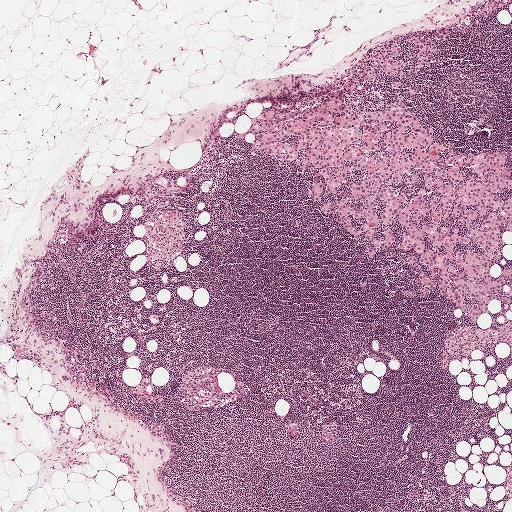
This is a crop of a whole-slide image: an H&E-stained breast-cancer sentinel lymph node section at roughly 2.5× magnification (the crop spans about 2.0 mm).
Question: Does this lymph node field contain metastatic tumour?
Answer: Yes.
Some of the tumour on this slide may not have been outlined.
Boundaries of five metastatic tumour regions, simplified and listed clockwise, largest first: region 1: (369, 66), (385, 83), (359, 80), (345, 99), (357, 114), (401, 95), (432, 127), (431, 145), (511, 151), (511, 245), (498, 239), (493, 256), (511, 268), (511, 295), (498, 293), (510, 310), (491, 299), (470, 322), (439, 275), (421, 296), (406, 258), (421, 253), (396, 248), (408, 231), (398, 221), (393, 243), (370, 258), (365, 231), (353, 238), (321, 210), (328, 197), (308, 197), (322, 174), (256, 151), (253, 133), (234, 139), (271, 105), (310, 108); region 2: (416, 35), (433, 41), (439, 50), (438, 54), (434, 54), (433, 56), (439, 60), (438, 64), (431, 62), (429, 66), (424, 66), (413, 76), (408, 72), (417, 60), (417, 51), (409, 51), (415, 43), (410, 44), (408, 41), (409, 38); region 3: (392, 44), (400, 44), (401, 54), (392, 58), (394, 60), (401, 59), (406, 64), (402, 71), (406, 76), (401, 78), (399, 76), (400, 71), (393, 77), (385, 74), (384, 71), (382, 74), (379, 74), (378, 72), (379, 69), (382, 69), (381, 62), (372, 55), (380, 51), (379, 48), (383, 46), (385, 48), (390, 48); region 4: (444, 31), (447, 32), (449, 35), (449, 39), (439, 41), (431, 37), (432, 34), (437, 32), (441, 32); region 5: (414, 85), (419, 88), (420, 93), (416, 96), (411, 96), (407, 94), (405, 90), (408, 87).
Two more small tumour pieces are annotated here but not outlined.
The annotated tumour makes up about 15% of the crop.